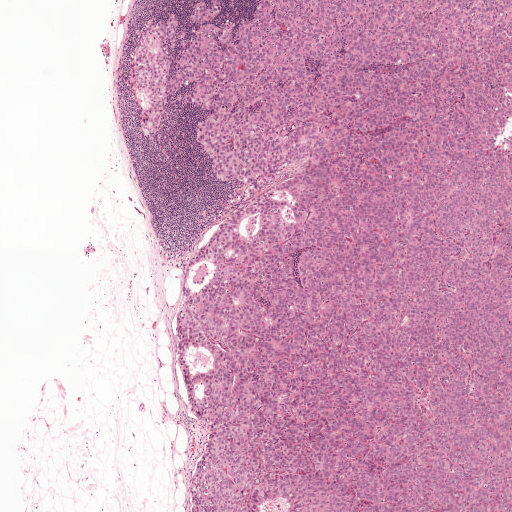
Lymph node section stained with H&E, from a whole-slide image of a breast-cancer sentinel node. Magnification about 2.5×, about 2.0 mm across the frame.
Metastatic tumour outline, simplified to 23 points and listed clockwise in crop pixels (x, y): (511, 0), (511, 511), (190, 511), (210, 423), (188, 407), (176, 310), (189, 262), (242, 185), (223, 185), (197, 149), (192, 133), (211, 112), (180, 101), (195, 84), (143, 135), (127, 54), (143, 19), (172, 12), (189, 39), (199, 2), (225, 5), (219, 24), (253, 8).
Tumour covers about 65% of the frame.